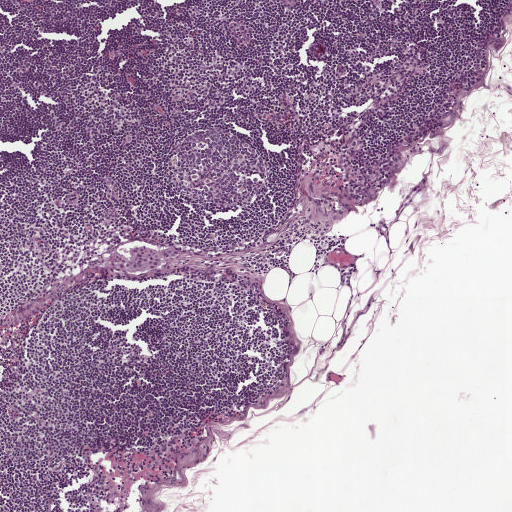
A 1-mm field of an H&E-stained sentinel lymph node from a breast-cancer patient (whole-slide image), shown at about 5×.
One metastatic tumour region; its boundary, reduced to 16 corners and listed clockwise: (144, 246), (159, 249), (170, 247), (180, 253), (176, 258), (168, 260), (160, 268), (153, 270), (132, 272), (104, 266), (105, 264), (115, 252), (118, 250), (128, 257), (129, 249), (132, 247).
Under 5% of the image area is annotated as tumour.